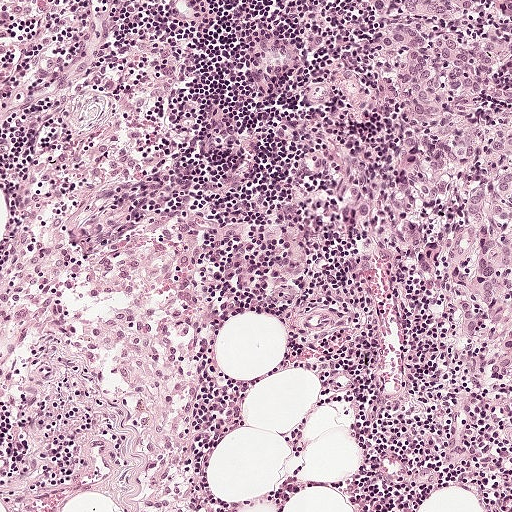
This is a crop of a whole-slide image: an H&E-stained breast-cancer sentinel lymph node section at roughly 10× magnification (the crop spans about 0.5 mm).
Metastatic tumour outline, simplified to 14 points and listed clockwise in crop pixels (x, y): (374, 0), (511, 0), (511, 396), (485, 385), (439, 312), (440, 298), (395, 248), (363, 232), (341, 199), (339, 173), (351, 158), (377, 155), (398, 141), (374, 73).
About 15% of the image area is annotated as tumour.